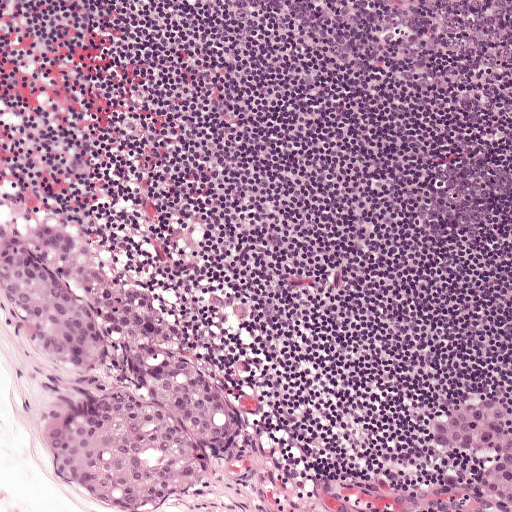
A 0.5-mm field of an H&E-stained sentinel lymph node from a breast-cancer patient (whole-slide image), shown at about 10×.
Question: Trace the edge of each tumour region in this crop, as (x, y) pixel points.
Answer: Two metastatic tumour regions, each outlined as a closed clockwise path in crop pixels (x, y), largest first: region 1: (26, 221), (52, 223), (138, 282), (176, 349), (220, 375), (242, 420), (234, 443), (210, 452), (191, 499), (142, 511), (68, 491), (47, 473), (39, 449), (48, 425), (117, 396), (147, 393), (91, 325), (98, 366), (55, 366), (14, 339), (0, 314), (2, 240); region 2: (472, 381), (500, 384), (511, 390), (511, 511), (447, 511), (476, 506), (477, 494), (488, 467), (486, 452), (460, 456), (436, 450), (422, 428), (429, 403), (448, 385).
About 15% of this field is tumour.